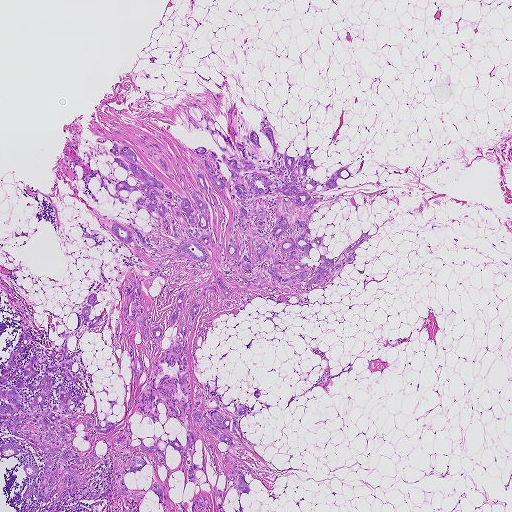
H&E-stained section of a sentinel lymph node (breast cancer), from a whole-slide image, viewed at about 2.5×: the field is about 1.9 mm across.
Outlines of eight tumour regions, largest first (closed clockwise paths, crop pixels): region 1: (266, 114), (277, 148), (272, 169), (307, 143), (310, 178), (351, 173), (311, 193), (324, 196), (308, 226), (329, 245), (327, 248), (313, 243), (303, 263), (336, 257), (361, 229), (372, 235), (327, 280), (271, 276), (225, 296), (216, 283), (219, 296), (207, 288), (203, 300), (207, 284), (220, 276), (240, 282), (227, 248), (238, 215), (218, 146), (242, 157), (236, 140), (249, 151), (254, 130), (254, 162), (272, 165); region 2: (113, 143), (131, 149), (144, 171), (165, 185), (158, 189), (164, 194), (176, 195), (172, 190), (193, 209), (189, 184), (200, 193), (209, 210), (209, 228), (199, 230), (209, 236), (206, 261), (159, 249), (144, 256), (112, 233), (109, 219), (130, 231), (142, 250), (158, 247), (161, 239), (182, 245), (155, 211), (145, 204), (135, 211), (143, 195), (122, 190), (128, 198), (117, 196), (118, 181), (136, 183), (113, 163), (120, 156), (109, 150); region 3: (196, 147), (204, 147), (206, 149), (206, 158), (209, 164), (212, 164), (214, 161), (210, 156), (210, 149), (217, 154), (217, 157), (216, 159), (219, 159), (221, 161), (221, 163), (216, 160), (216, 161), (218, 163), (220, 166), (219, 169), (224, 183), (224, 186), (223, 189), (224, 195), (217, 189), (214, 184), (210, 180), (204, 176), (208, 188), (206, 190), (202, 189), (197, 181), (198, 165), (203, 173), (209, 178), (200, 159), (193, 152), (194, 149); region 4: (140, 134), (147, 137), (146, 142), (155, 142), (161, 147), (171, 172), (175, 176), (177, 172), (178, 173), (182, 178), (181, 183), (176, 177), (177, 182), (174, 179), (172, 182), (157, 161), (140, 150); region 5: (93, 293), (96, 293), (98, 301), (101, 302), (100, 303), (94, 305), (90, 310), (89, 316), (91, 320), (98, 315), (101, 314), (101, 317), (99, 323), (97, 325), (89, 329), (84, 325), (83, 323), (83, 317), (81, 311), (82, 308), (84, 306), (90, 305), (86, 301), (87, 298), (88, 296); region 6: (195, 303), (198, 303), (200, 305), (199, 311), (193, 321), (189, 336), (186, 331), (185, 337), (179, 328), (183, 313), (187, 324), (190, 307); region 7: (142, 307), (146, 315), (146, 318), (146, 334), (147, 339), (146, 341), (144, 340), (141, 335), (142, 327), (139, 326), (135, 331), (129, 333), (132, 327), (135, 315), (139, 311), (140, 308); region 8: (182, 290), (184, 291), (184, 294), (181, 305), (180, 314), (178, 320), (174, 324), (171, 324), (169, 323), (169, 317), (172, 311), (176, 307), (175, 300), (176, 297), (179, 292).
Two more tumour regions are annotated: one covers about 5% of the frame and lies mostly in its bottom left; one covers under 5% of the frame and lies mostly in its bottom left.
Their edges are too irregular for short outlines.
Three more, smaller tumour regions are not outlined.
Tumour covers about 15% of the frame.